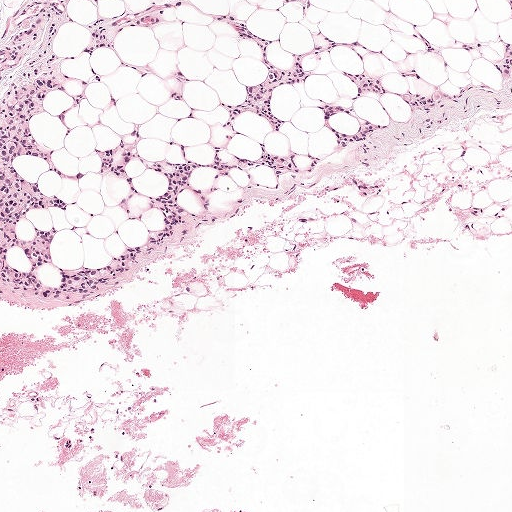
Lymph node section stained with H&E, from a whole-slide image of a breast-cancer sentinel node. Magnification about 5×, about 1 mm across the frame.
Three metastatic tumour regions, each outlined as a closed clockwise path in crop pixels (x, y), largest first: region 1: (213, 9), (245, 18), (256, 34), (269, 36), (274, 39), (273, 44), (263, 55), (263, 61), (266, 64), (276, 65), (288, 62), (291, 60), (292, 49), (302, 68), (303, 77), (301, 80), (283, 83), (269, 91), (271, 105), (280, 119), (273, 128), (258, 115), (244, 108), (235, 112), (228, 128), (225, 126), (225, 112), (220, 103), (240, 100), (245, 94), (246, 88), (258, 81), (263, 75), (256, 43), (210, 16); region 2: (360, 69), (377, 74), (384, 85), (390, 88), (414, 90), (423, 92), (430, 101), (430, 108), (427, 110), (402, 102), (385, 91), (375, 92), (356, 98), (352, 111), (335, 108), (331, 111), (331, 128), (340, 134), (350, 134), (359, 129), (358, 119), (360, 118), (379, 123), (380, 125), (375, 129), (368, 129), (355, 135), (348, 144), (341, 144), (324, 125), (319, 106), (321, 103), (334, 105), (344, 103), (352, 98), (354, 88), (345, 73); region 3: (504, 40), (511, 40), (511, 75), (507, 77), (499, 77), (498, 74), (498, 64), (496, 61), (497, 56), (500, 53), (501, 50).
One more annotated tumour region covers about 5% of the frame and lies mostly in its top left.
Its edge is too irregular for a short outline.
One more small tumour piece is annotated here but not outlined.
The annotated tumour makes up about 10% of the crop.